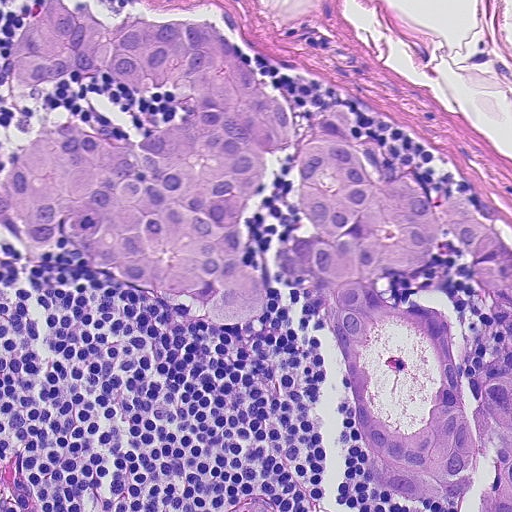
This is a crop of a whole-slide image: an H&E-stained breast-cancer sentinel lymph node section at roughly 20× magnification (the crop spans about 0.23 mm).
One metastatic tumour region; its boundary, reduced to 37 corners and listed clockwise: (39, 0), (113, 23), (214, 23), (300, 128), (331, 103), (390, 183), (412, 170), (432, 206), (462, 190), (511, 237), (511, 511), (483, 511), (486, 460), (466, 498), (435, 507), (376, 478), (330, 327), (271, 270), (316, 230), (301, 152), (267, 155), (238, 214), (260, 320), (168, 310), (70, 241), (42, 259), (16, 221), (0, 224), (0, 178), (29, 128), (86, 121), (133, 142), (183, 108), (86, 71), (40, 93), (15, 82), (16, 32).
Tumour covers about 45% of the frame.